A 0.5-mm field of an H&E-stained sentinel lymph node from a breast-cancer patient (whole-slide image), shown at about 10×.
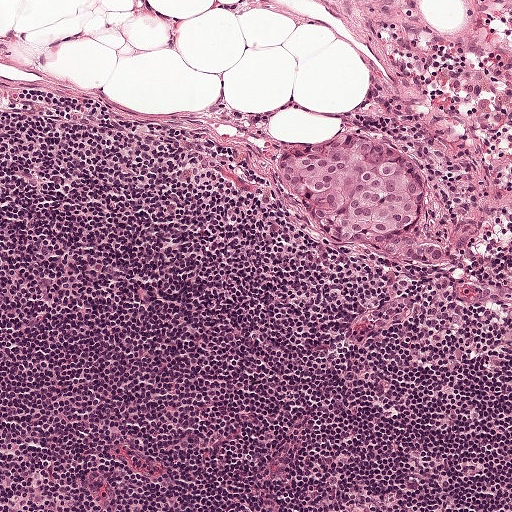
Question: Trace the edge of each tumour region in this crop, as (x, y) pixel points.
Answer: One metastatic tumour region; its boundary, reduced to 17 corners and listed clockwise: (357, 132), (414, 174), (424, 196), (417, 247), (445, 253), (443, 272), (422, 275), (402, 272), (385, 262), (376, 242), (340, 247), (310, 228), (302, 205), (290, 197), (269, 165), (278, 149), (308, 149).
Tumour covers about 5% of the frame.